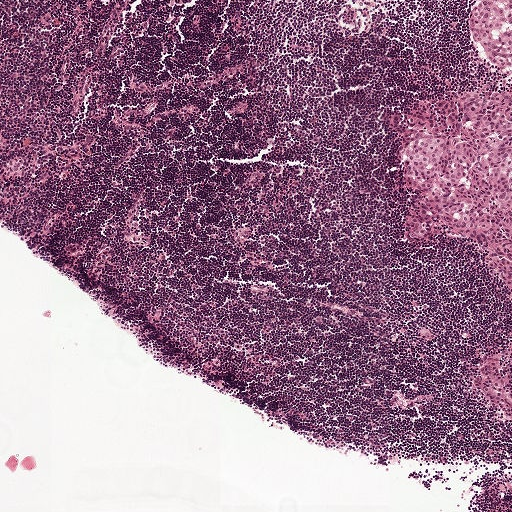
Lymph node section stained with H&E, from a whole-slide image of a breast-cancer sentinel node. Magnification about 5×, about 1 mm across the frame.
Question: Trace the edge of each tumour region in this crop, as (x, y) pixel points.
Answer: Boundaries of three metastatic tumour regions, simplified and listed clockwise, largest first: region 1: (477, 89), (500, 90), (511, 101), (511, 300), (468, 242), (448, 238), (403, 241), (406, 211), (417, 197), (413, 186), (402, 180), (397, 150), (409, 127), (419, 118), (438, 119), (442, 105); region 2: (478, 0), (511, 0), (511, 69), (499, 70), (493, 69), (475, 47), (469, 32), (468, 17); region 3: (511, 345), (511, 421), (502, 418), (492, 409), (479, 402), (470, 388), (471, 379), (480, 365), (489, 358), (503, 352).
Tumour covers about 10% of the frame.